A 1-mm field of an H&E-stained sentinel lymph node from a breast-cancer patient (whole-slide image), shown at about 5×.
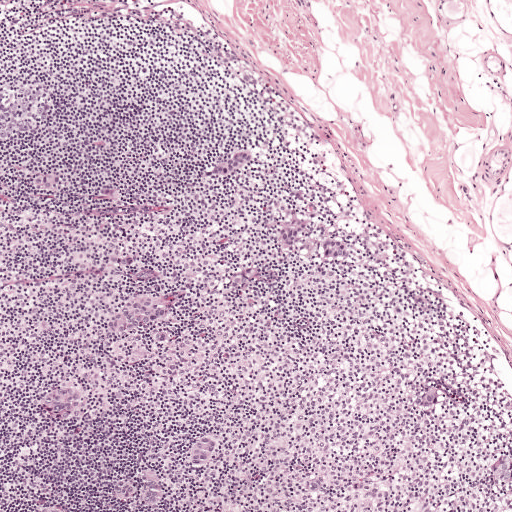
The eight largest tumour regions' boundaries, simplified and listed clockwise, largest first: region 1: (138, 292), (151, 292), (165, 296), (168, 294), (177, 300), (177, 312), (166, 319), (122, 336), (108, 336), (95, 332), (92, 320), (123, 295); region 2: (124, 476), (163, 482), (170, 493), (164, 506), (152, 511), (141, 511), (130, 509), (120, 503), (109, 494), (111, 480); region 3: (52, 382), (64, 383), (76, 386), (86, 393), (85, 406), (74, 415), (63, 419), (47, 418), (37, 414), (31, 399), (36, 387); region 4: (211, 428), (222, 432), (225, 444), (223, 455), (214, 468), (200, 474), (187, 473), (184, 460), (185, 446), (194, 435); region 5: (333, 236), (346, 238), (352, 243), (352, 254), (348, 265), (334, 268), (321, 266), (312, 259), (312, 246), (321, 237); region 6: (297, 218), (309, 220), (314, 226), (309, 237), (286, 250), (274, 249), (268, 236), (272, 225), (283, 220); region 7: (500, 454), (511, 454), (511, 490), (507, 490), (494, 488), (484, 475), (487, 460); region 8: (248, 148), (252, 161), (234, 178), (222, 183), (213, 176), (218, 166), (235, 151).
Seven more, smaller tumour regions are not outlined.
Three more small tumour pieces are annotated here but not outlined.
Tumour covers about 5% of the frame.